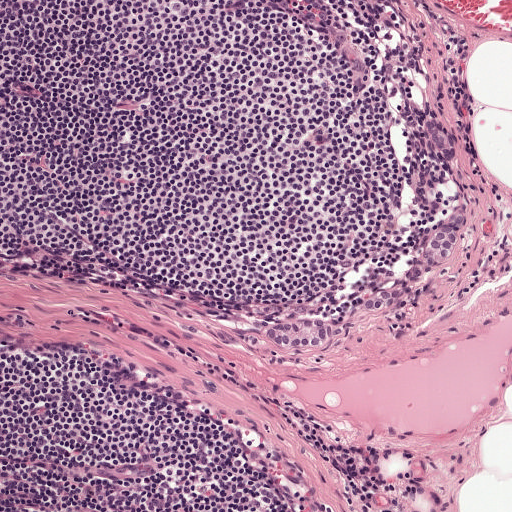
This is a crop of a whole-slide image: an H&E-stained breast-cancer sentinel lymph node section at roughly 10× magnification (the crop spans about 0.5 mm).
Outlines of three tumour regions, largest first (closed clockwise paths, crop pixels): region 1: (459, 207), (465, 224), (460, 239), (442, 264), (406, 295), (393, 302), (379, 308), (364, 308), (365, 299), (387, 290), (400, 280), (428, 242); region 2: (322, 318), (330, 322), (332, 335), (326, 348), (282, 348), (268, 342), (264, 332), (276, 322); region 3: (426, 116), (438, 119), (456, 131), (456, 158), (446, 167), (433, 152), (426, 134).
Tumour covers under 5% of the frame.